Question: 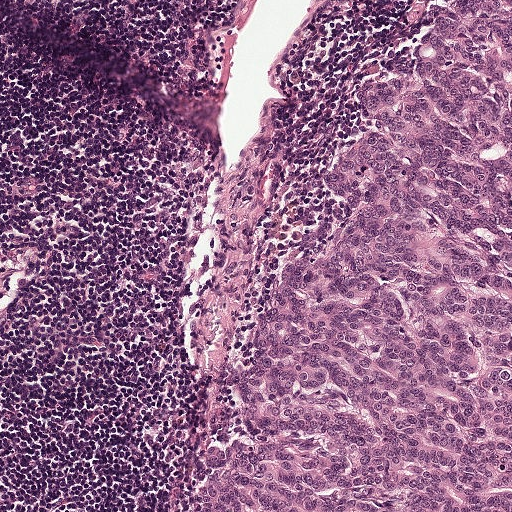
This is a crop of a whole-slide image: an H&E-stained breast-cancer sentinel lymph node section at roughly 10× magnification (the crop spans about 0.5 mm).
Estimate the proportion of this field that is metastatic tumour.

Choices:
 (A) about 10% to 20%
 (B) none: no tumour is outlined
 (C) about 25% to 45%
 (D) about 50% or more
 (E) about 5% or less

Answer: (C) about 25% to 45%
About 45% of the field is tumour.
Metastatic tumour outline, simplified to 9 points and listed clockwise in crop pixels (x, y): (511, 0), (511, 511), (174, 511), (250, 316), (313, 219), (320, 171), (360, 102), (407, 60), (444, 1).